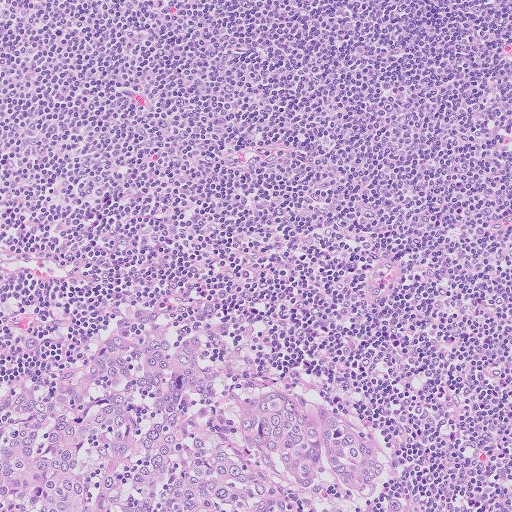
A 0.51-mm field of an H&E-stained sentinel lymph node from a breast-cancer patient (whole-slide image), shown at about 10×.
Metastatic tumour outline, simplified to 8 points and listed clockwise in crop pixels (x, y): (154, 301), (221, 347), (298, 366), (367, 408), (407, 511), (0, 511), (0, 370), (75, 320).
Tumour covers about 25% of the frame.